Image:
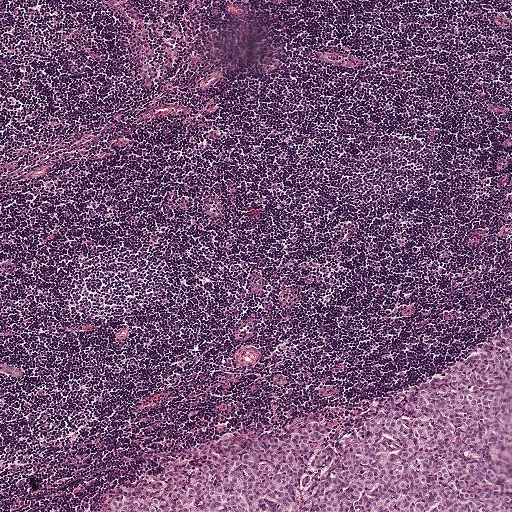
This is a crop of a whole-slide image: an H&E-stained breast-cancer sentinel lymph node section at roughly 5× magnification (the crop spans about 1 mm).
Question:
Which parts of this field are metastatic tumour?
Answer:
Tumour region outline (a closed clockwise path, crop pixels): (511, 316), (511, 511), (82, 511), (211, 435), (407, 386).
The annotated tumour makes up about 15% of the crop.